H&E-stained section of a sentinel lymph node (breast cancer), from a whole-slide image, viewed at about 20×: the field is about 0.23 mm across.
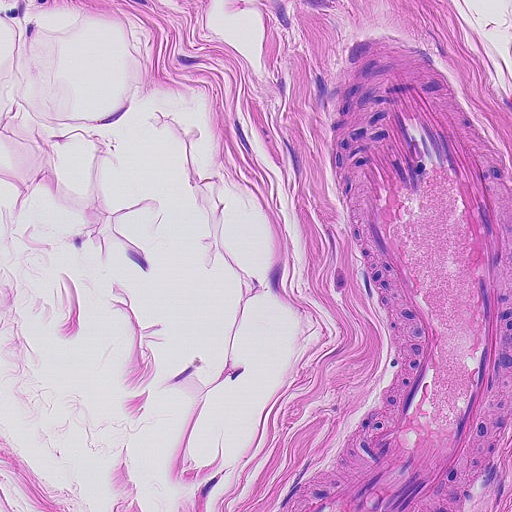
Question: Is any metastatic breast cancer visible in this crop?
Answer: No, this field holds no outlined metastasis.